Image:
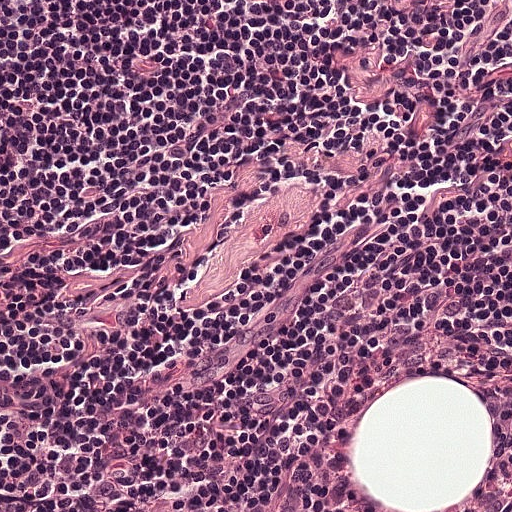
Lymph node section stained with H&E, from a whole-slide image of a breast-cancer sentinel node. Magnification about 20×, about 0.25 mm across the frame.
Question:
Is there metastatic carcinoma in this field?
Answer:
No: no metastatic tumour is outlined anywhere in this field.